Lymph node section stained with H&E, from a whole-slide image of a breast-cancer sentinel node. Magnification about 20×, about 0.25 mm across the frame.
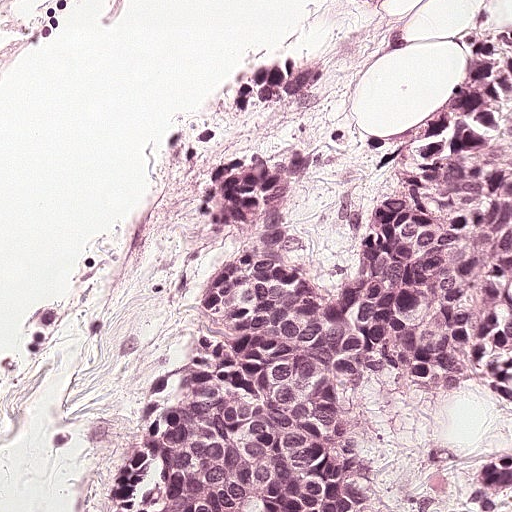
Outlines of two tumour regions, largest first (closed clockwise paths, crop pixels): region 1: (511, 25), (511, 421), (480, 382), (366, 367), (366, 406), (402, 455), (388, 511), (109, 511), (222, 230), (189, 186), (214, 151), (270, 132), (268, 106), (208, 90), (209, 64), (251, 40), (314, 44), (288, 200), (309, 246), (352, 270), (447, 90), (444, 62); region 2: (511, 447), (511, 499), (482, 504), (466, 504), (456, 498), (456, 490), (466, 476).
The annotated tumour makes up about 45% of the crop.